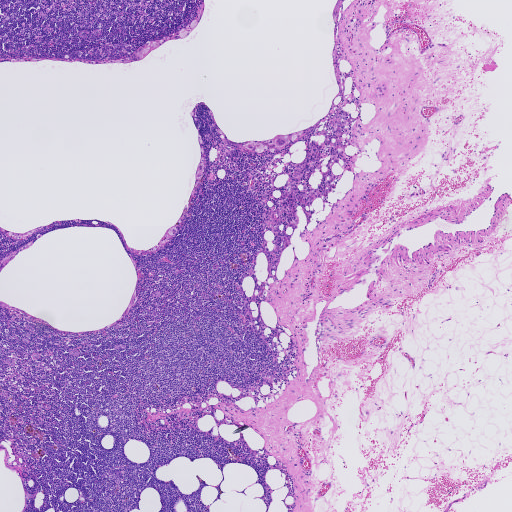
This is a crop of a whole-slide image: an H&E-stained breast-cancer sentinel lymph node section at roughly 2.5× magnification (the crop spans about 1.9 mm).